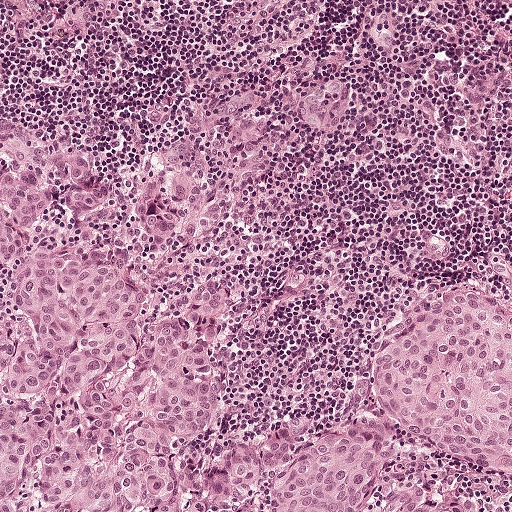
This is a crop of a whole-slide image: an H&E-stained breast-cancer sentinel lymph node section at roughly 10× magnification (the crop spans about 0.5 mm).
Question: Trace the edge of each tumour region in this crop, as (x, y) pixel points.
Answer: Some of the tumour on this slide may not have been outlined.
The outlined metastatic tumour's edge, as a closed clockwise path of 21 points: (0, 112), (106, 162), (155, 140), (188, 140), (221, 159), (242, 200), (250, 256), (211, 296), (232, 329), (217, 408), (197, 448), (204, 468), (270, 428), (320, 428), (375, 398), (373, 344), (402, 312), (490, 290), (511, 312), (511, 511), (0, 511).
About 50% of the image area is annotated as tumour.